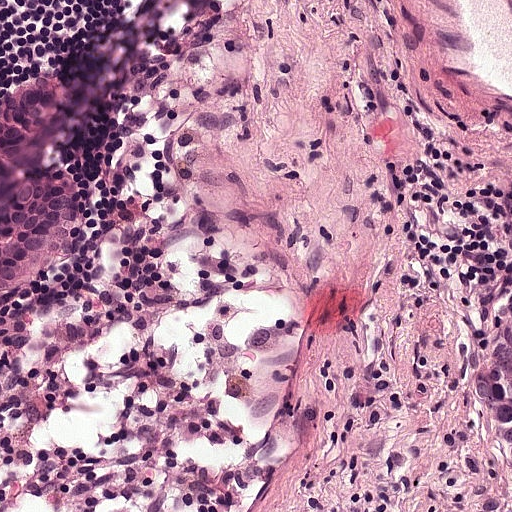
This is a crop of a whole-slide image: an H&E-stained breast-cancer sentinel lymph node section at roughly 20× magnification (the crop spans about 0.25 mm).
Boundaries of two metastatic tumour regions, simplified and listed clockwise, largest first: region 1: (40, 70), (58, 73), (72, 146), (89, 182), (89, 232), (56, 293), (20, 306), (4, 306), (0, 112), (26, 93); region 2: (511, 307), (511, 472), (480, 462), (474, 455), (472, 444), (451, 410), (453, 350), (458, 334), (464, 328).
The annotated tumour makes up about 10% of the crop.